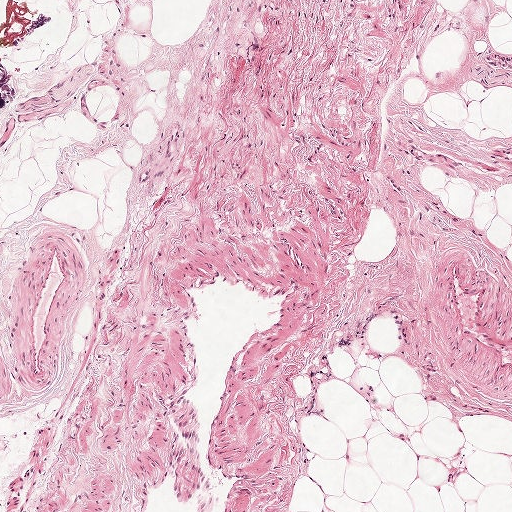
H&E-stained section of a sentinel lymph node (breast cancer), from a whole-slide image, viewed at about 5×: the field is about 1 mm across.
Question: Is any metastatic breast cancer visible in this crop?
Answer: No, this field holds no outlined metastasis.